Question: 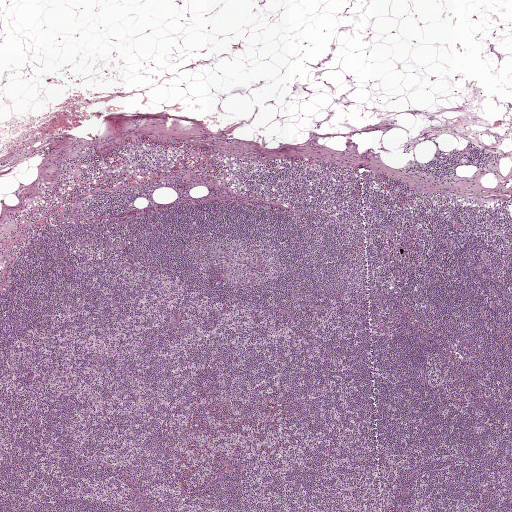
Which magnification is this H&E lymph node field most likely shown at?

Choices:
 (A) about 40×
 (B) about 5×
 (C) about 2.5×
 (D) about 10×
 (E) about 20×

Answer: (C) about 2.5×
H&E-stained section of a sentinel lymph node (breast cancer), from a whole-slide image, viewed at about 2.5×: the field is about 2.0 mm across.
Question: 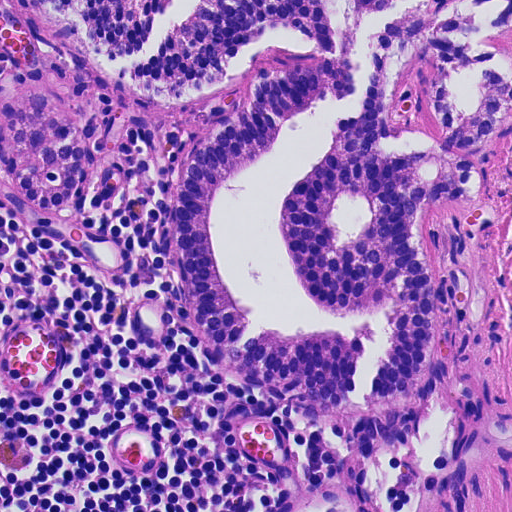
Which magnification is this H&E lymph node field most likely shown at?

Choices:
 (A) about 40×
 (B) about 10×
 (C) about 2.5×
 (D) about 20×
 (E) about 5×

Answer: (D) about 20×
H&E-stained section of a sentinel lymph node (breast cancer), from a whole-slide image, viewed at about 20×: the field is about 0.23 mm across.
Boundaries of three metastatic tumour regions, simplified and listed clockwise, largest first: region 1: (36, 0), (511, 0), (482, 40), (511, 53), (511, 131), (478, 154), (480, 196), (420, 210), (458, 458), (452, 493), (415, 511), (377, 511), (365, 465), (227, 372), (186, 310), (174, 212), (196, 148), (252, 74), (319, 49), (272, 30), (232, 80), (141, 96); region 2: (38, 69), (78, 114), (91, 140), (91, 170), (72, 194), (48, 207), (20, 198), (0, 173), (0, 100), (14, 84); region 3: (336, 480), (354, 511), (266, 511), (280, 496), (310, 484).
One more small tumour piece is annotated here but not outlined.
About 55% of this field is tumour.
Question: 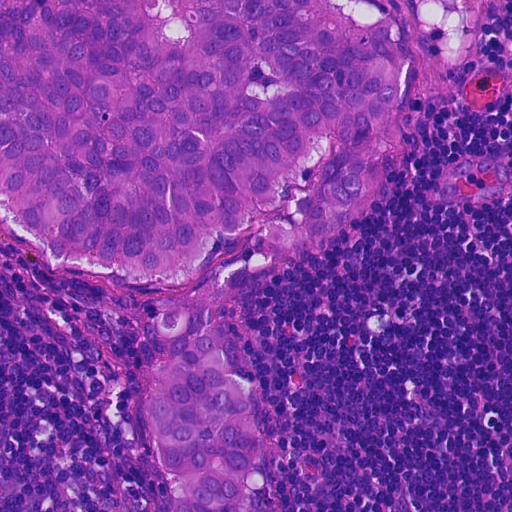
Which magnification is this H&E lymph node field most likely shown at?

Choices:
 (A) about 2.5×
 (B) about 10×
 (C) about 20×
 (D) about 40×
 (E) about 5×

Answer: (C) about 20×
H&E-stained section of a sentinel lymph node (breast cancer), from a whole-slide image, viewed at about 20×: the field is about 0.23 mm across.
Boundaries of two metastatic tumour regions, simplified and listed clockwise, largest first: region 1: (0, 0), (332, 0), (363, 26), (386, 20), (397, 90), (376, 184), (324, 238), (303, 242), (298, 200), (307, 182), (280, 192), (237, 236), (218, 232), (202, 272), (185, 284), (78, 274), (6, 229); region 2: (205, 330), (224, 347), (250, 390), (261, 440), (233, 511), (175, 511), (156, 466), (157, 448), (145, 427), (142, 402), (150, 377), (178, 336).
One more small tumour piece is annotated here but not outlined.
About 40% of this field is tumour.
Question: 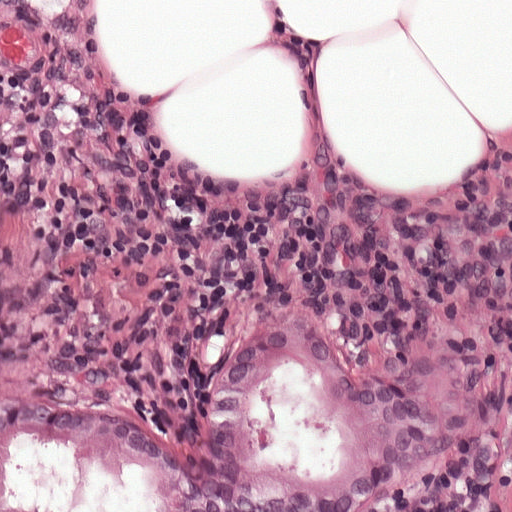
Which magnification is this H&E lymph node field most likely shown at?

Choices:
 (A) about 2.5×
 (B) about 20×
 (C) about 5×
 (D) about 40×
 (E) about 10×

Answer: (B) about 20×
This is a crop of a whole-slide image: an H&E-stained breast-cancer sentinel lymph node section at roughly 20× magnification (the crop spans about 0.25 mm).
Outlines of two tumour regions, largest first (closed clockwise paths, crop pixels): region 1: (218, 326), (348, 332), (436, 406), (408, 511), (0, 511), (0, 428), (129, 415); region 2: (511, 425), (511, 511), (470, 511), (488, 461).
Tumour covers about 25% of the frame.